A 0.93-mm field of an H&E-stained sentinel lymph node from a breast-cancer patient (whole-slide image), shown at about 5×.
Image:
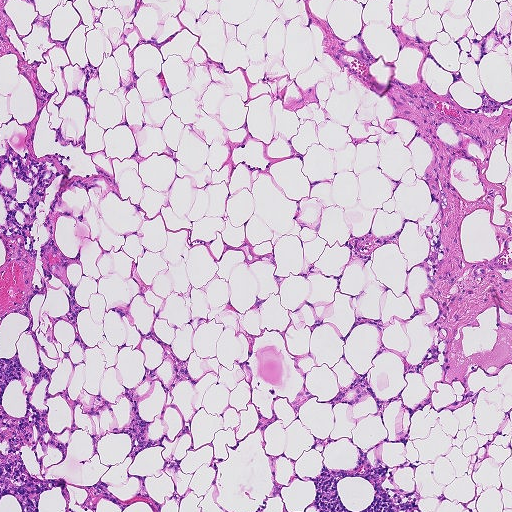
Question:
Does this lymph node field contain metastatic tumour?
Answer:
No. No metastatic tumour is outlined in this field.